A 2.0-mm field of an H&E-stained sentinel lymph node from a breast-cancer patient (whole-slide image), shown at about 2.5×.
Question: 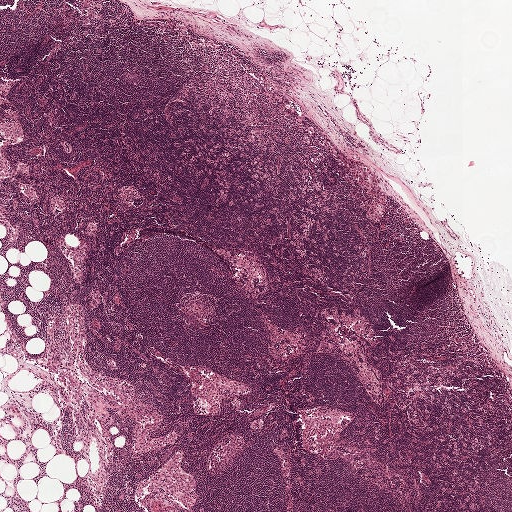
Estimate the proportion of this field that is metastatic tumour.

Choices:
 (A) about 50% or more
 (B) about 25% to 45%
 (C) none: no tumour is outlined
 (D) about 10% to 20%
 (E) about 5% or less

Answer: (C) none: no tumour is outlined
No metastatic tumour is outlined in this field.